Question: 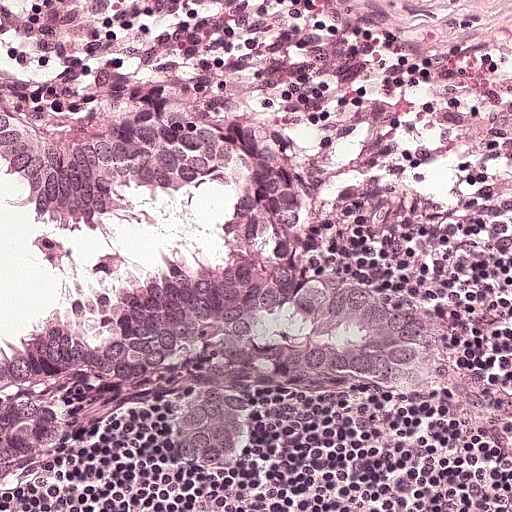
Lymph node section stained with H&E, from a whole-slide image of a breast-cancer sentinel node. Magnification about 20×, about 0.25 mm across the frame.
What fraction of the image area is metastatic tumour?

Choices:
 (A) about 50% or more
 (B) about 10% to 20%
 (C) about 5% or less
 (D) about 25% to 45%
 (E) none: no tumour is outlined

Answer: (D) about 25% to 45%
About 45% of the field is tumour.
Metastatic tumour outline, simplified to 23 points and listed clockwise in crop pixels (x, y): (0, 98), (42, 116), (76, 150), (144, 103), (262, 109), (318, 166), (320, 264), (435, 305), (454, 335), (454, 379), (433, 400), (407, 402), (286, 388), (268, 410), (255, 468), (210, 486), (186, 481), (164, 448), (183, 385), (160, 385), (94, 420), (46, 485), (0, 508).